Lymph node section stained with H&E, from a whole-slide image of a breast-cancer sentinel node. Magnification about 20×, about 0.25 mm across the frame.
Question: 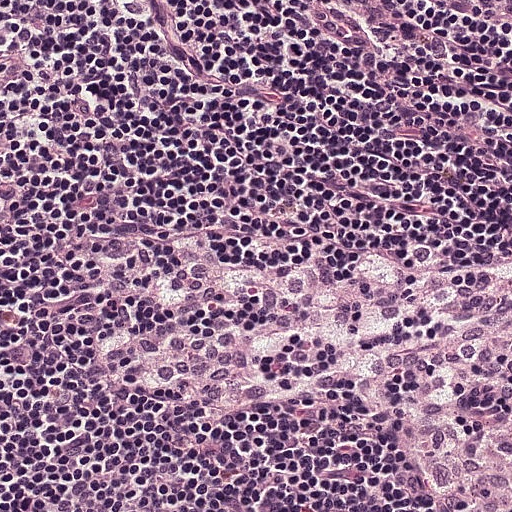
Estimate the proportion of this field that is metastatic tumour.

Choices:
 (A) about 50% or more
 (B) none: no tumour is outlined
 (C) about 5% or less
 (D) about 10% to 20%
 (E) about 25% to 45%

Answer: (B) none: no tumour is outlined
No metastatic tumour is outlined in this field.